A 0.25-mm field of an H&E-stained sentinel lymph node from a breast-cancer patient (whole-slide image), shown at about 20×.
Question: 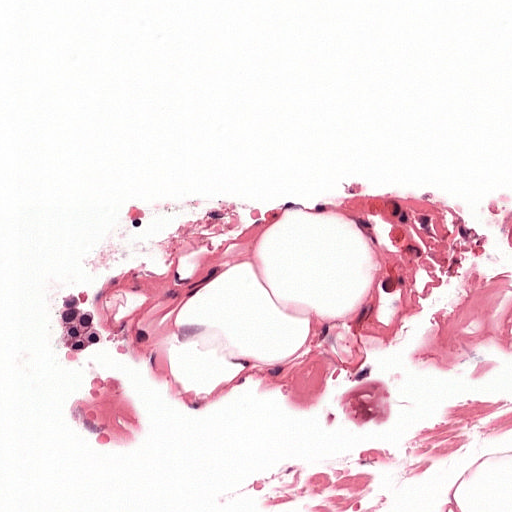
Roughly what share of this field is metastatic tumour?

Choices:
 (A) about 5% or less
 (B) about 25% to 45%
 (C) about 50% or more
 (D) about 10% to 20%
 (E) none: no tumour is outlined

Answer: (A) about 5% or less
Under 5% of the field is tumour.
The outlined metastatic tumour's edge, as a closed clockwise path of 11 points: (71, 292), (90, 302), (104, 328), (107, 342), (100, 355), (90, 365), (74, 366), (62, 358), (54, 346), (54, 332), (60, 302).